Question: 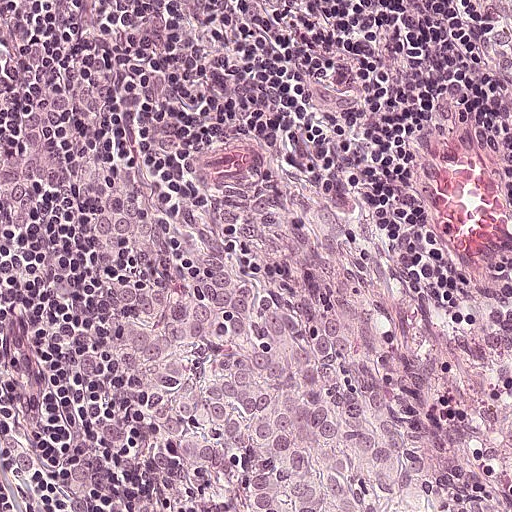
H&E-stained section of a sentinel lymph node (breast cancer), from a whole-slide image, viewed at about 20×: the field is about 0.25 mm across.
What fraction of the image area is metastatic tumour?

Choices:
 (A) about 10% to 20%
 (B) about 50% or more
 (C) about 25% to 45%
 (D) none: no tumour is outlined
 (E) about 5% or less

Answer: (C) about 25% to 45%
About 25% of the field is tumour.
The outlined metastatic tumour's edge, as a closed clockwise path of 18 points: (134, 204), (170, 208), (174, 220), (264, 265), (290, 298), (326, 306), (382, 348), (420, 406), (441, 511), (220, 511), (170, 438), (117, 399), (90, 394), (88, 362), (128, 326), (126, 261), (100, 230), (104, 216).